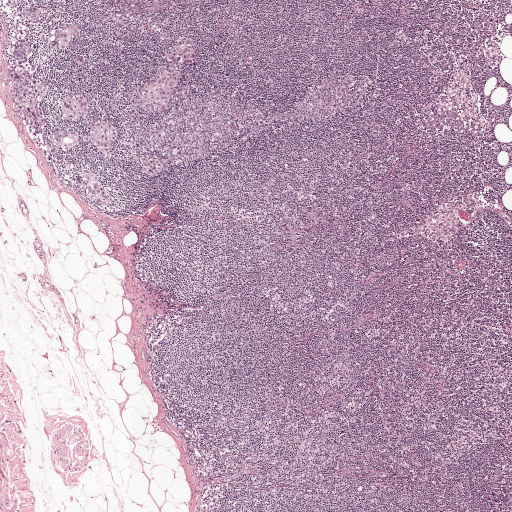
This is a crop of a whole-slide image: an H&E-stained breast-cancer sentinel lymph node section at roughly 2.5× magnification (the crop spans about 2.0 mm).
Outlines of the eight largest metastatic tumour regions, each a closed clockwise path in crop pixels (x, y), largest first: region 1: (20, 40), (28, 40), (33, 43), (35, 49), (30, 61), (35, 66), (36, 76), (48, 86), (48, 90), (45, 95), (35, 94), (37, 102), (45, 120), (42, 134), (39, 135), (30, 133), (15, 113), (9, 82), (11, 69), (16, 65), (17, 62), (10, 62), (9, 59), (16, 42); region 2: (179, 37), (191, 39), (195, 43), (195, 59), (181, 66), (179, 80), (163, 109), (156, 112), (149, 112), (143, 108), (139, 100), (141, 90), (144, 84), (153, 79), (158, 67), (169, 63), (162, 57), (162, 54), (174, 48), (177, 38); region 3: (85, 169), (95, 171), (100, 175), (108, 190), (110, 204), (105, 206), (88, 198), (76, 190), (73, 184), (73, 176), (76, 173); region 4: (96, 122), (102, 122), (118, 128), (119, 135), (112, 147), (109, 161), (100, 160), (96, 150), (86, 139), (89, 128); region 5: (75, 129), (81, 131), (81, 137), (77, 147), (74, 150), (56, 154), (52, 163), (49, 163), (46, 158), (48, 151), (53, 147), (50, 136), (55, 130), (66, 131); region 6: (75, 23), (83, 23), (81, 32), (72, 36), (65, 48), (60, 50), (52, 49), (46, 40), (46, 36), (50, 28), (64, 28); region 7: (71, 93), (86, 98), (87, 102), (83, 115), (74, 121), (65, 120), (61, 105), (63, 98); region 8: (143, 154), (158, 156), (170, 162), (169, 168), (161, 175), (151, 176), (141, 173), (143, 179), (136, 180), (133, 178), (133, 176), (139, 174), (138, 170), (143, 165), (140, 157).
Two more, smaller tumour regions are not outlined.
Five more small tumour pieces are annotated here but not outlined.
About 5% of this field is tumour.